Image:
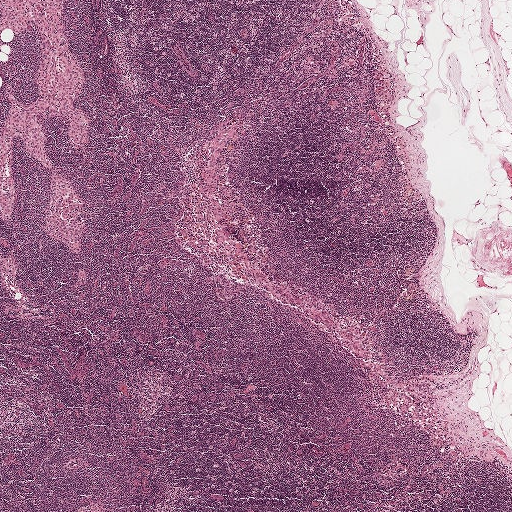
Lymph node section stained with H&E, from a whole-slide image of a breast-cancer sentinel node. Magnification about 2.5×, about 2.0 mm across the frame.
Question:
Is there metastatic carcinoma in this field?
Answer:
Yes.
Tumour region outline (a closed clockwise path, crop pixels): (376, 83), (382, 83), (387, 85), (392, 94), (392, 100), (388, 105), (379, 104), (375, 99), (377, 94).
The annotated tumour makes up under 5% of the crop.

Image:
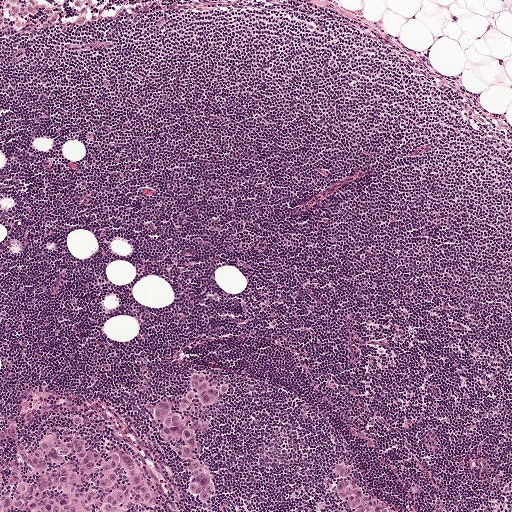
A 1-mm field of an H&E-stained sentinel lymph node from a breast-cancer patient (whole-slide image), shown at about 5×.
Question:
Is there metastatic carcinoma in this field?
Answer:
Yes.
Three metastatic tumour regions, each outlined as a closed clockwise path in crop pixels (x, y), largest first: region 1: (85, 416), (88, 436), (109, 439), (147, 469), (167, 510), (0, 511), (0, 427), (21, 422), (28, 428), (30, 442), (38, 442), (47, 429), (63, 427), (68, 417); region 2: (189, 372), (203, 372), (215, 382), (227, 383), (229, 391), (217, 406), (205, 407), (201, 412), (206, 430), (199, 437), (200, 446), (217, 484), (212, 504), (204, 506), (189, 494), (189, 472), (182, 457), (161, 441), (152, 424), (148, 409), (157, 400), (175, 400), (186, 396), (189, 392); region 3: (337, 462), (349, 464), (355, 469), (364, 488), (380, 495), (393, 511), (337, 511), (337, 504), (331, 494), (329, 483), (329, 464).
About 5% of this field is tumour.

Image:
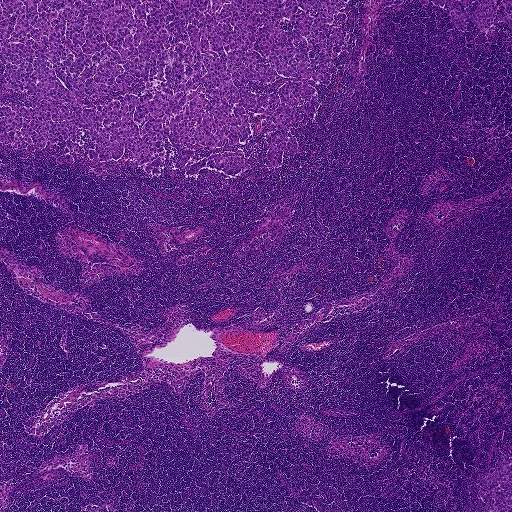
Lymph node section stained with H&E, from a whole-slide image of a breast-cancer sentinel node. Magnification about 2.5×, about 1.9 mm across the frame.
Question:
Is there metastatic carcinoma in this field?
Answer:
Yes.
Boundaries of four metastatic tumour regions, simplified and listed clockwise, largest first: region 1: (0, 0), (348, 0), (329, 83), (233, 82), (262, 94), (315, 88), (280, 168), (263, 113), (234, 145), (184, 142), (186, 167), (242, 151), (233, 175), (173, 167), (167, 137), (161, 174), (125, 146), (91, 160), (82, 128), (42, 150), (0, 142), (0, 105), (36, 106), (0, 82); region 2: (458, 0), (511, 0), (511, 32), (503, 20), (497, 19), (492, 30), (487, 33), (467, 19), (465, 31), (459, 29), (453, 22), (449, 13), (454, 10), (463, 12); region 3: (503, 453), (509, 458), (511, 456), (511, 511), (483, 511), (490, 506), (491, 497), (479, 498), (477, 492), (479, 483), (476, 483), (475, 481), (483, 476), (488, 476), (490, 470), (495, 468), (496, 462); region 4: (66, 154), (70, 155), (73, 158), (73, 162), (72, 165), (68, 164), (65, 161), (58, 163), (56, 160), (59, 156).
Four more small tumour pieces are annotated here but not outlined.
About 20% of this field is tumour.

Image:
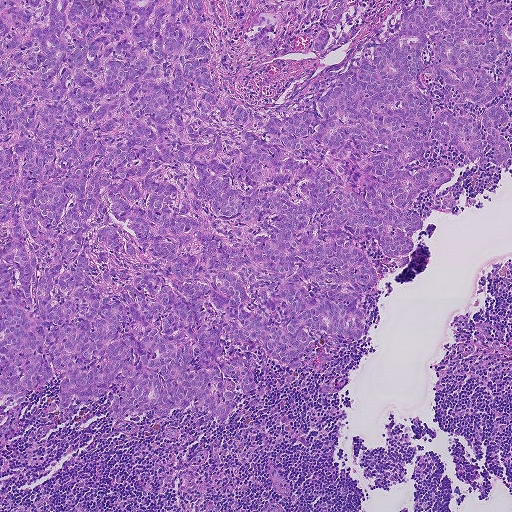
This is a crop of a whole-slide image: an H&E-stained breast-cancer sentinel lymph node section at roughly 5× magnification (the crop spans about 0.93 mm).
Question:
Is there metastatic carcinoma in this field?
Answer:
Yes.
Metastatic tumour outline, simplified to 22 points and listed clockwise in crop pixels (x, y): (0, 0), (511, 0), (510, 161), (478, 169), (435, 140), (412, 167), (478, 200), (432, 210), (407, 257), (355, 245), (378, 280), (332, 363), (267, 358), (267, 383), (261, 360), (220, 430), (148, 411), (128, 435), (104, 396), (37, 440), (62, 375), (0, 456).
The annotated tumour makes up about 65% of the crop.